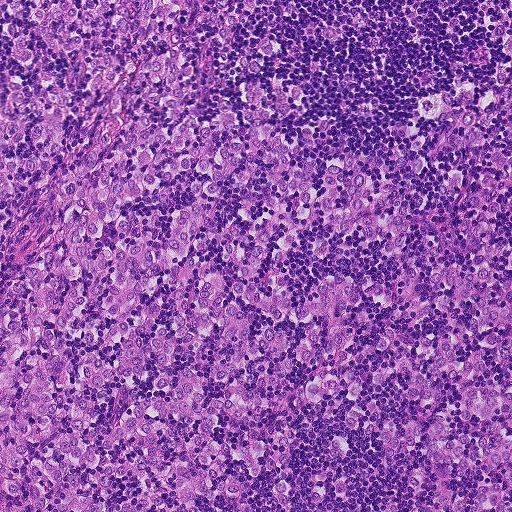
H&E-stained section of a sentinel lymph node (breast cancer), from a whole-slide image, viewed at about 10×: the field is about 0.46 mm across.
Question: Describe where the metastatic carcinoma lies in this crop.
Answer: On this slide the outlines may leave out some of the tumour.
Metastatic tumour covers the whole field.
Over 95% of the image area is annotated as tumour.